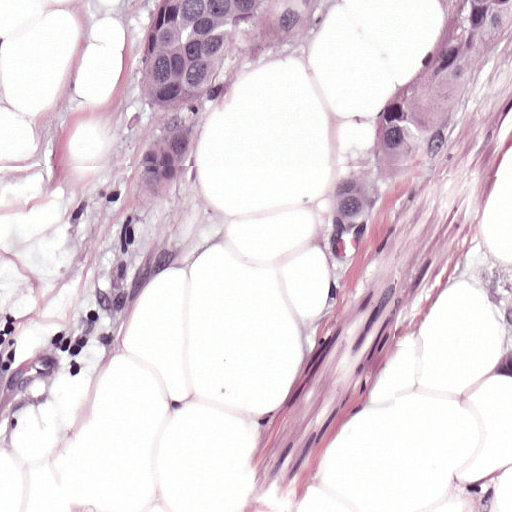
Lymph node section stained with H&E, from a whole-slide image of a breast-cancer sentinel node. Magnification about 20×, about 0.25 mm across the frame.
Boundaries of three metastatic tumour regions, simplified and listed clockwise, largest first: region 1: (438, 0), (511, 0), (511, 50), (492, 73), (448, 163), (388, 248), (335, 280), (300, 198), (350, 110), (448, 26); region 2: (150, 0), (375, 0), (312, 36), (245, 110), (195, 200), (128, 240), (128, 176), (150, 78); region 3: (511, 264), (511, 304), (498, 303), (490, 280).
About 20% of this field is tumour.